Question: 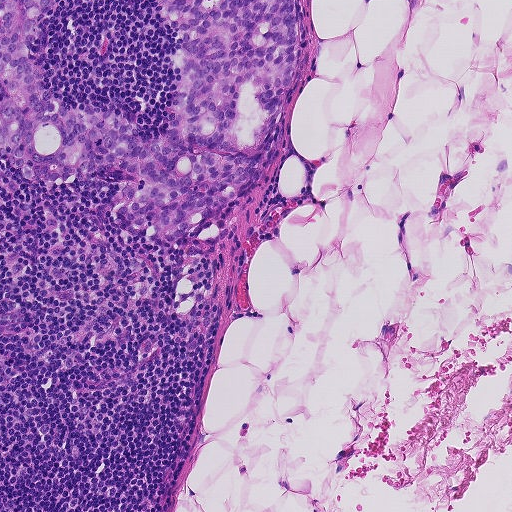
This is a crop of a whole-slide image: an H&E-stained breast-cancer sentinel lymph node section at roughly 10× magnification (the crop spans about 0.46 mm).
Estimate the proportion of this field that is metastatic tumour.

Choices:
 (A) about 5% or less
 (B) about 25% to 45%
 (C) none: no tumour is outlined
 (D) about 50% or more
 (E) about 10% to 20%

Answer: (E) about 10% to 20%
About 15% of the field is tumour.
One metastatic tumour region; its boundary, reduced to 24 corners and listed clockwise: (0, 0), (53, 0), (32, 43), (40, 78), (62, 105), (121, 116), (145, 142), (164, 131), (180, 86), (172, 64), (183, 44), (156, 0), (299, 0), (302, 63), (292, 102), (262, 182), (223, 241), (130, 237), (114, 226), (110, 207), (131, 181), (56, 189), (18, 176), (6, 161).